Question: 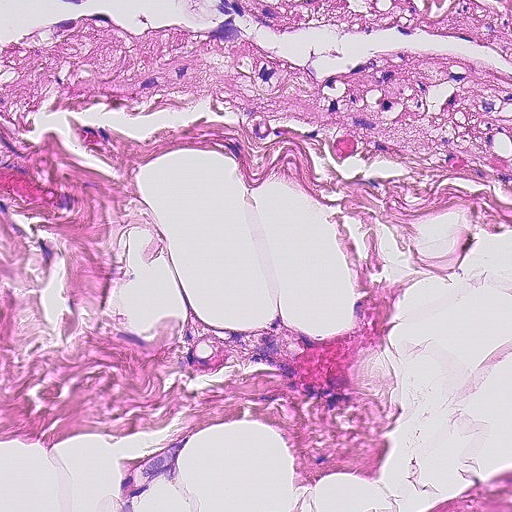
Which magnification is this H&E lymph node field most likely shown at?

Choices:
 (A) about 2.5×
 (B) about 40×
 (C) about 10×
 (D) about 20×
 (E) about 5×

Answer: (D) about 20×
A 0.23-mm field of an H&E-stained sentinel lymph node from a breast-cancer patient (whole-slide image), shown at about 20×.